Question: 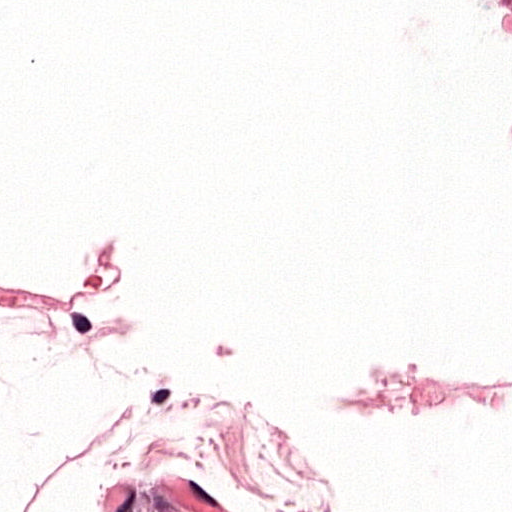
About what magnification does this crop show?

Choices:
 (A) about 2.5×
 (B) about 5×
 (C) about 10×
 (D) about 40×
 (E) about 20×

Answer: (D) about 40×
H&E-stained section of a sentinel lymph node (breast cancer), from a whole-slide image, viewed at about 40×: the field is about 0.12 mm across.
The outlined metastatic tumour's edge, as a closed clockwise path of 5 points: (477, 0), (511, 0), (511, 39), (495, 27), (477, 4).
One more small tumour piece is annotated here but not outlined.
Under 5% of the image area is annotated as tumour.